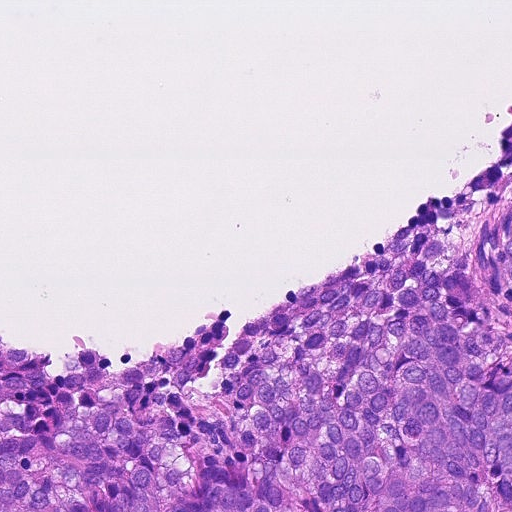
This is a crop of a whole-slide image: an H&E-stained breast-cancer sentinel lymph node section at roughly 20× magnification (the crop spans about 0.23 mm).
Metastatic tumour is annotated in this field.
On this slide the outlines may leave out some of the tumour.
Metastatic tumour outline, simplified to 15 points and listed clockwise in crop pixels (x, y): (511, 121), (511, 511), (0, 511), (0, 338), (24, 352), (107, 351), (118, 370), (138, 368), (234, 306), (231, 348), (256, 316), (368, 260), (426, 197), (483, 173), (500, 160).
About 45% of the image area is annotated as tumour.